This is a crop of a whole-slide image: an H&E-stained breast-cancer sentinel lymph node section at roughly 10× magnification (the crop spans about 0.46 mm).
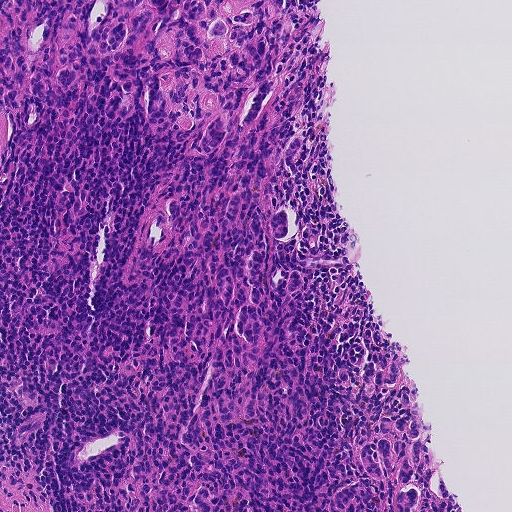
Metastatic tumour outline, simplified to 20 points and listed clockwise in crop pixels (x, y): (0, 0), (320, 0), (333, 47), (291, 178), (303, 223), (282, 237), (302, 240), (306, 284), (273, 335), (186, 366), (172, 360), (185, 272), (144, 250), (142, 221), (200, 133), (170, 136), (143, 91), (109, 119), (32, 74), (0, 109).
About 25% of the image area is annotated as tumour.